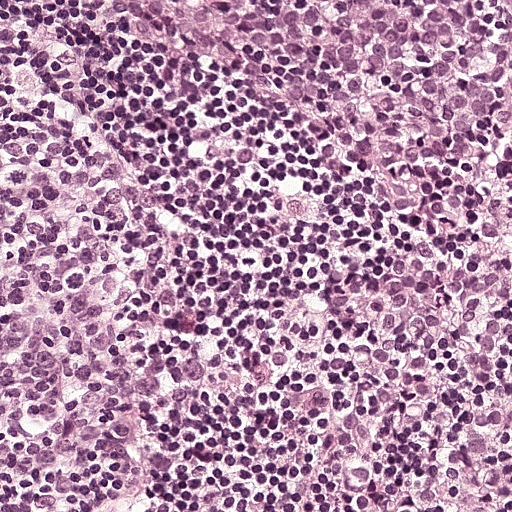
This is a crop of a whole-slide image: an H&E-stained breast-cancer sentinel lymph node section at roughly 20× magnification (the crop spans about 0.25 mm).
Question: Where is the metastatic tumour in this field?
Answer: The outlined metastatic tumour's edge, as a closed clockwise path of 5 points: (97, 0), (511, 0), (511, 158), (328, 148), (260, 115).
About 20% of this field is tumour.